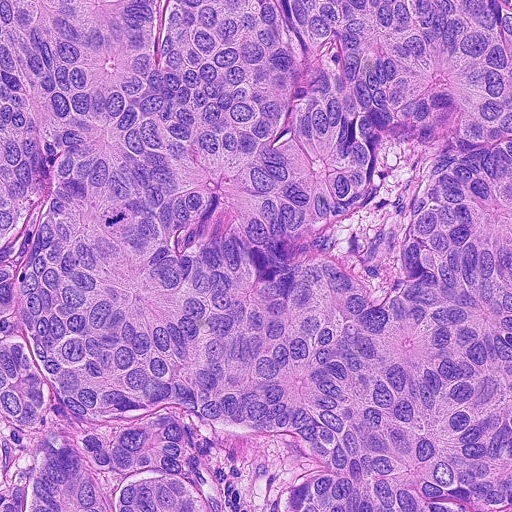
Lymph node section stained with H&E, from a whole-slide image of a breast-cancer sentinel node. Magnification about 20×, about 0.23 mm across the frame.
Metastatic tumour covers the whole field.
Over 95% of the image area is annotated as tumour.